Question: 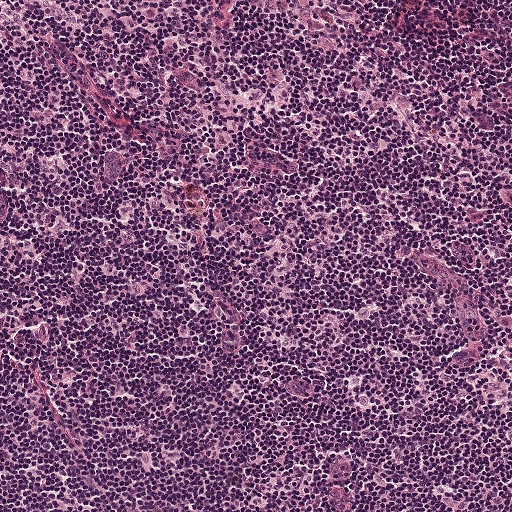
This is a crop of a whole-slide image: an H&E-stained breast-cancer sentinel lymph node section at roughly 10× magnification (the crop spans about 0.5 mm).
What fraction of the image area is metastatic tumour?

Choices:
 (A) about 50% or more
 (B) about 5% or less
 (C) none: no tumour is outlined
 (D) about 25% to 45%
 (E) about 10% to 20%

Answer: (C) none: no tumour is outlined
No metastatic tumour is outlined in this field.